Question: 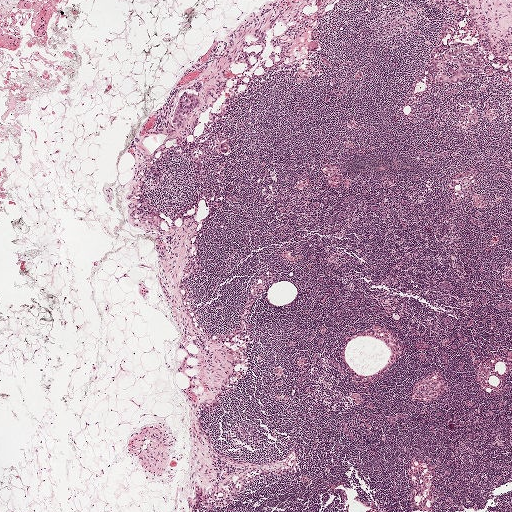
H&E-stained section of a sentinel lymph node (breast cancer), from a whole-slide image, viewed at about 2.5×: the field is about 2.0 mm across.
About how much of this crop is taken up by metastatic carcinoma?

Choices:
 (A) about 25% to 45%
 (B) about 10% to 20%
 (C) about 50% or more
 (D) about 5% or less
 (E) none: no tumour is outlined

Answer: (D) about 5% or less
Under 5% of the field is tumour.
Two metastatic tumour regions, each outlined as a closed clockwise path in crop pixels (x, y), largest first: region 1: (449, 51), (457, 51), (460, 60), (475, 65), (465, 66), (466, 71), (474, 73), (474, 75), (468, 80), (457, 82), (449, 81), (441, 82), (436, 80), (436, 71), (432, 61), (440, 56), (445, 56); region 2: (203, 80), (202, 101), (200, 107), (190, 116), (185, 126), (180, 128), (173, 128), (174, 111), (182, 90), (195, 81).